Question: 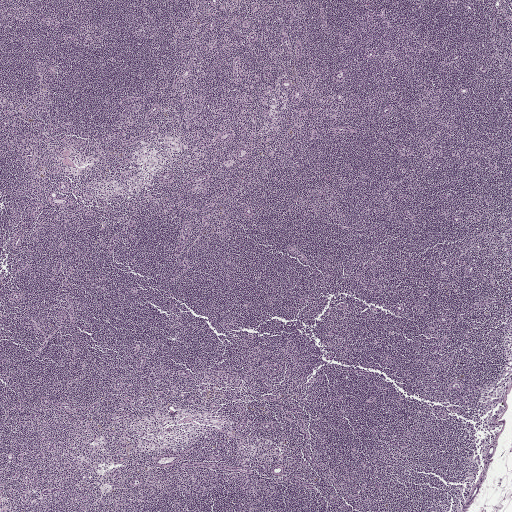
At roughly what magnification is this field shown?

Choices:
 (A) about 2.5×
 (B) about 20×
 (C) about 40×
 (D) about 5×
 (E) about 10×

Answer: (A) about 2.5×
Lymph node section stained with H&E, from a whole-slide image of a breast-cancer sentinel node. Magnification about 2.5×, about 2.0 mm across the frame.